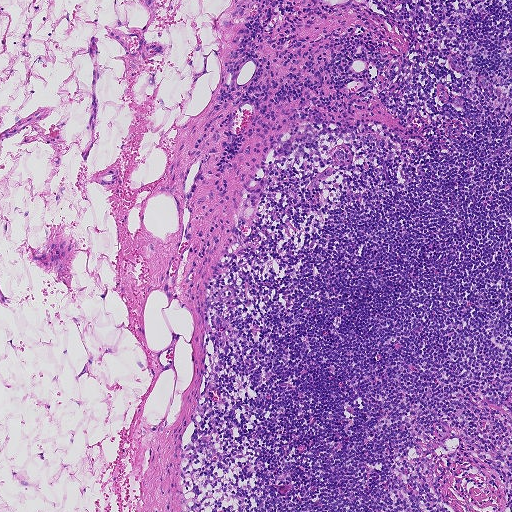
This is a crop of a whole-slide image: an H&E-stained breast-cancer sentinel lymph node section at roughly 5× magnification (the crop spans about 0.93 mm).
Question: Is there metastatic carcinoma in this field?
Answer: No, this field holds no outlined metastasis.